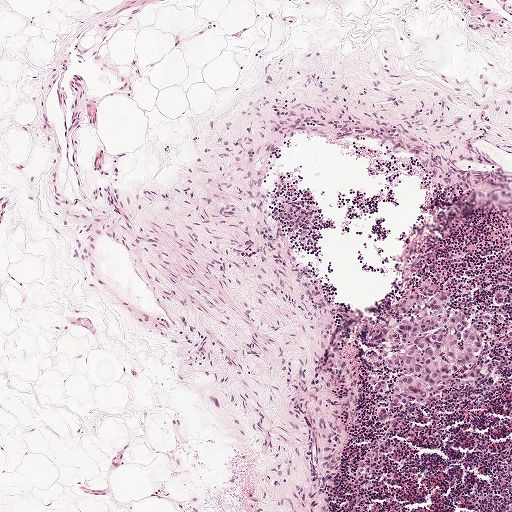
H&E-stained section of a sentinel lymph node (breast cancer), from a whole-slide image, viewed at about 5×: the field is about 1 mm across.
Question: Show where the tumour is in this image.
Answer: Outlines of two tumour regions, largest first (closed clockwise paths, crop pixels): region 1: (427, 283), (436, 288), (447, 306), (461, 313), (480, 331), (479, 382), (466, 380), (466, 372), (442, 379), (423, 404), (413, 408), (389, 404), (396, 381), (407, 373), (388, 368), (377, 358), (379, 352), (371, 337), (374, 332), (383, 323), (400, 323), (401, 302), (411, 291), (424, 289); region 2: (377, 408), (383, 408), (387, 410), (387, 419), (383, 424), (380, 424), (377, 421), (375, 412).
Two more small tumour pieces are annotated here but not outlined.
The annotated tumour makes up about 5% of the crop.